This is a crop of a whole-slide image: an H&E-stained breast-cancer sentinel lymph node section at roughly 5× magnification (the crop spans about 0.93 mm).
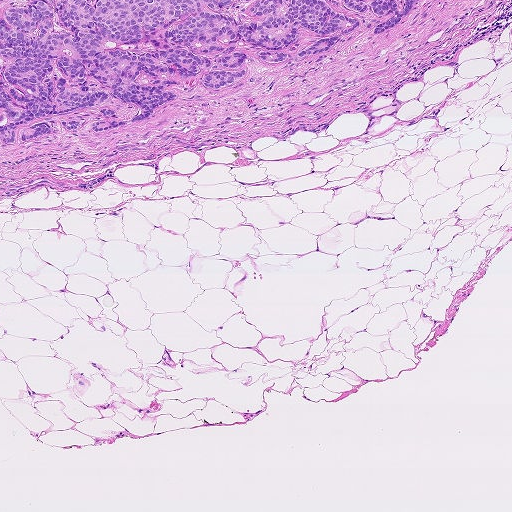
Two metastatic tumour regions, each outlined as a closed clockwise path in crop pixels (x, y), largest first: region 1: (0, 0), (331, 0), (362, 20), (329, 52), (268, 65), (248, 50), (242, 80), (214, 93), (199, 84), (174, 89), (180, 98), (136, 123), (95, 135), (86, 130), (90, 120), (77, 137), (62, 130), (0, 144); region 2: (341, 0), (421, 0), (416, 3), (412, 13), (395, 26), (386, 32), (371, 34), (371, 31), (391, 16), (389, 14), (380, 19), (368, 12), (358, 14), (348, 10).
About 15% of this field is tumour.